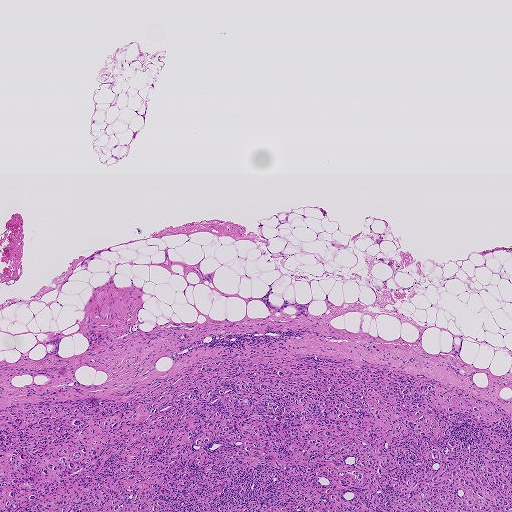
A 1.9-mm field of an H&E-stained sentinel lymph node from a breast-cancer patient (whole-slide image), shown at about 2.5×.
The outlined metastatic tumour's edge, as a closed clockwise path of 8 points: (207, 359), (377, 365), (458, 387), (511, 418), (511, 511), (0, 511), (0, 410), (125, 400).
About 25% of this field is tumour.